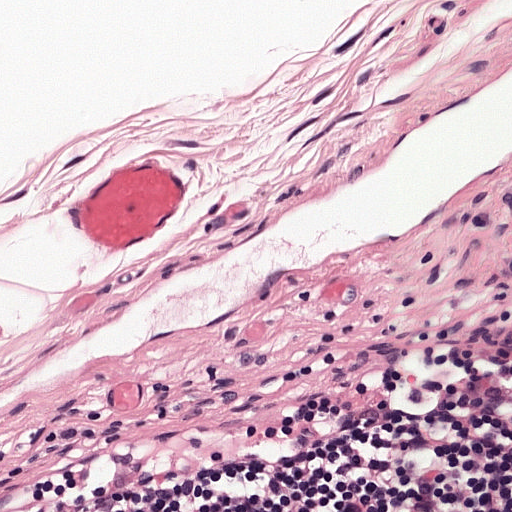
This is a crop of a whole-slide image: an H&E-stained breast-cancer sentinel lymph node section at roughly 20× magnification (the crop spans about 0.25 mm).